A 0.25-mm field of an H&E-stained sentinel lymph node from a breast-cancer patient (whole-slide image), shown at about 20×.
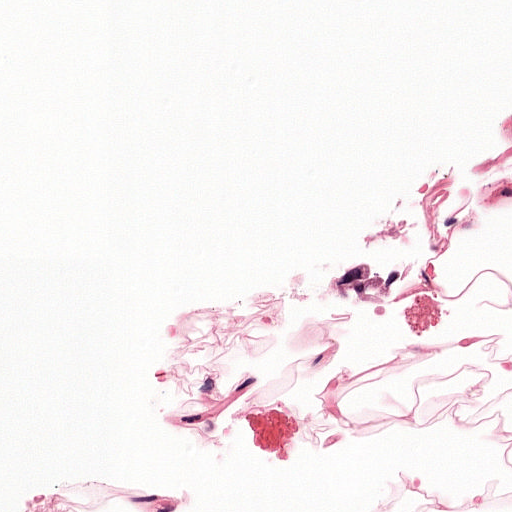
Tumour region outline (a closed clockwise path, crop pixels): (361, 262), (374, 263), (378, 274), (400, 270), (400, 284), (386, 295), (378, 294), (367, 289), (365, 301), (348, 293), (336, 300), (329, 282), (345, 268).
Under 5% of the image area is annotated as tumour.